Question: 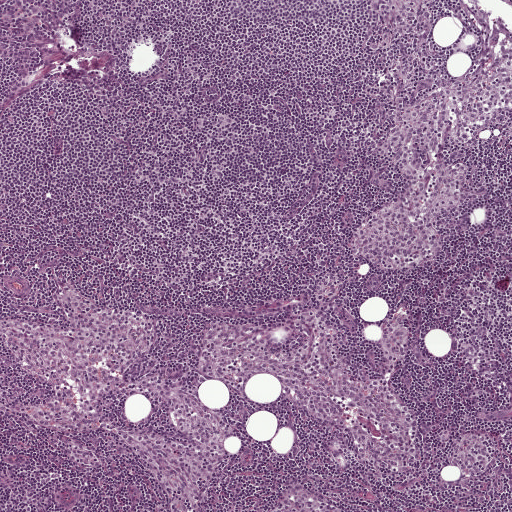
Which magnification is this H&E lymph node field most likely shown at?

Choices:
 (A) about 40×
 (B) about 5×
 (C) about 2.5×
 (D) about 10×
 (E) about 20×

Answer: (B) about 5×
This is a crop of a whole-slide image: an H&E-stained breast-cancer sentinel lymph node section at roughly 5× magnification (the crop spans about 1 mm).